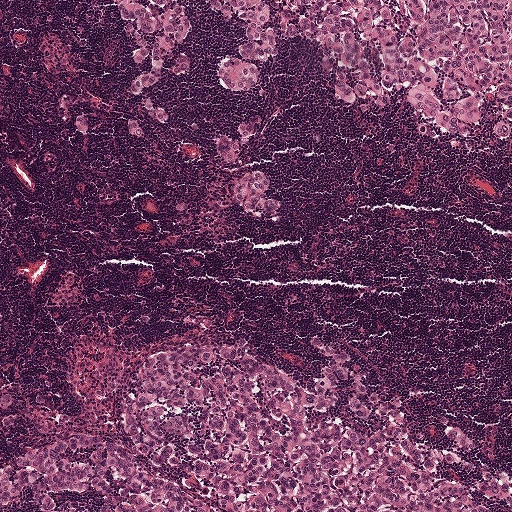
Lymph node section stained with H&E, from a whole-slide image of a breast-cancer sentinel node. Magnification about 5×, about 1 mm across the frame.
Outlines of three tumour regions, largest first (closed clockwise paths, crop pixels): region 1: (326, 336), (404, 400), (421, 439), (438, 445), (437, 430), (450, 426), (488, 469), (511, 475), (511, 511), (0, 511), (0, 463), (109, 428), (123, 380), (145, 356), (246, 342), (309, 394), (321, 359), (306, 343); region 2: (511, 0), (511, 145), (490, 135), (488, 104), (470, 134), (436, 144), (412, 130), (401, 107), (337, 106), (304, 39), (280, 41), (250, 89), (213, 84), (240, 31), (193, 1), (190, 66), (163, 80), (170, 121), (161, 131), (146, 122), (143, 139), (124, 140), (132, 52), (106, 1); region 3: (253, 115), (262, 118), (261, 126), (240, 147), (238, 159), (245, 167), (262, 169), (268, 175), (272, 184), (270, 197), (272, 200), (270, 215), (244, 210), (232, 191), (229, 171), (214, 153), (217, 138), (227, 133), (236, 132), (243, 119).
About 40% of this field is tumour.